Question: 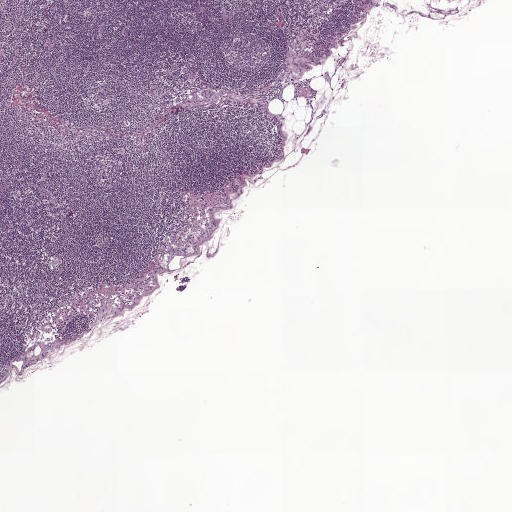
Lymph node section stained with H&E, from a whole-slide image of a breast-cancer sentinel node. Magnification about 2.5×, about 2.0 mm across the frame.
About how much of this crop is taken up by metastatic carcinoma?

Choices:
 (A) about 25% to 45%
 (B) about 10% to 20%
 (C) none: no tumour is outlined
 (D) about 5% or less
 (E) about 50% or more

Answer: (D) about 5% or less
Under 5% of the field is tumour.
One metastatic tumour region; its boundary, reduced to 12 corners and listed clockwise: (205, 90), (215, 91), (222, 90), (229, 92), (229, 94), (219, 101), (217, 104), (210, 105), (203, 107), (187, 102), (187, 100), (197, 93).